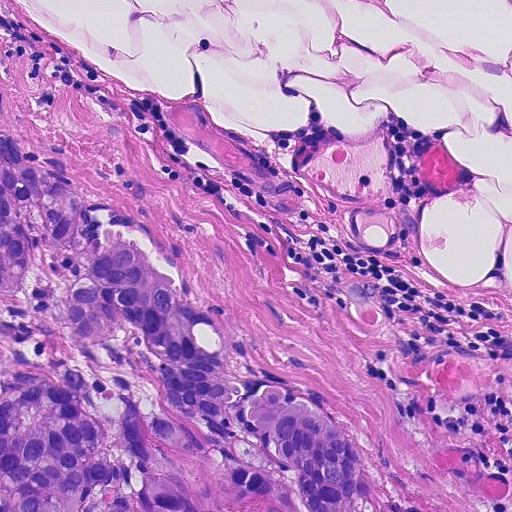
This is a crop of a whole-slide image: an H&E-stained breast-cancer sentinel lymph node section at roughly 20× magnification (the crop spans about 0.23 mm).
Question: Is there metastatic carcinoma in this field?
Answer: Yes.
Tumour region outline (a closed clockwise path, crop pixels): (0, 129), (66, 167), (84, 204), (122, 222), (212, 315), (244, 394), (284, 386), (322, 405), (376, 474), (388, 511), (0, 511).
Tumour covers about 30% of the frame.